Image:
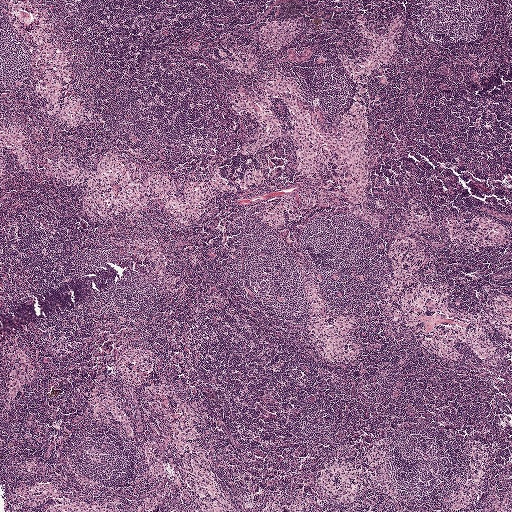
H&E-stained section of a sentinel lymph node (breast cancer), from a whole-slide image, viewed at about 2.5×: the field is about 2.0 mm across.
Question:
Does this lymph node field contain metastatic tumour?
Answer:
No, this field holds no outlined metastasis.